Question: 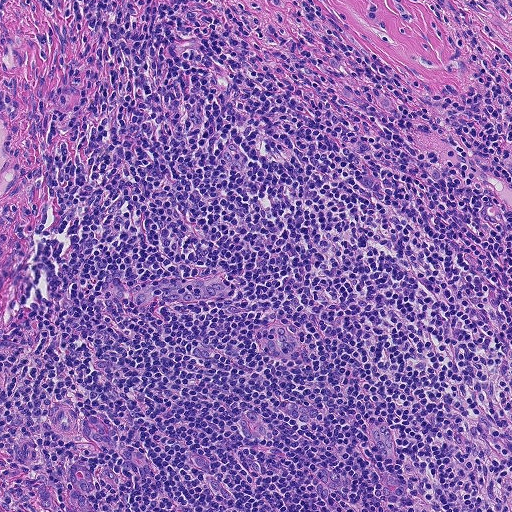
H&E-stained section of a sentinel lymph node (breast cancer), from a whole-slide image, viewed at about 10×: the field is about 0.46 mm across.
Roughly what share of this field is metastatic tumour?

Choices:
 (A) about 5% or less
 (B) about 50% or more
 (C) about 25% to 45%
 (D) none: no tumour is outlined
 (E) about 10% to 20%

Answer: (A) about 5% or less
About 5% of the field is tumour.
Outlines of three tumour regions, largest first (closed clockwise paths, crop pixels): region 1: (96, 414), (117, 423), (126, 443), (137, 447), (161, 472), (158, 476), (148, 477), (126, 468), (126, 481), (119, 488), (108, 488), (100, 480), (87, 492), (95, 511), (44, 511), (36, 501), (28, 469), (20, 462), (0, 459), (0, 455), (18, 458), (36, 470), (44, 471), (50, 480), (54, 502), (62, 508), (70, 486), (65, 474), (82, 435), (79, 424), (85, 415); region 2: (246, 410), (268, 418), (273, 427), (270, 438), (262, 443), (251, 443), (242, 437), (237, 427), (238, 416); region 3: (285, 403), (313, 406), (322, 410), (318, 421), (296, 421), (287, 418), (278, 411).